This is a crop of a whole-slide image: an H&E-stained breast-cancer sentinel lymph node section at roughly 2.5× magnification (the crop spans about 1.9 mm).
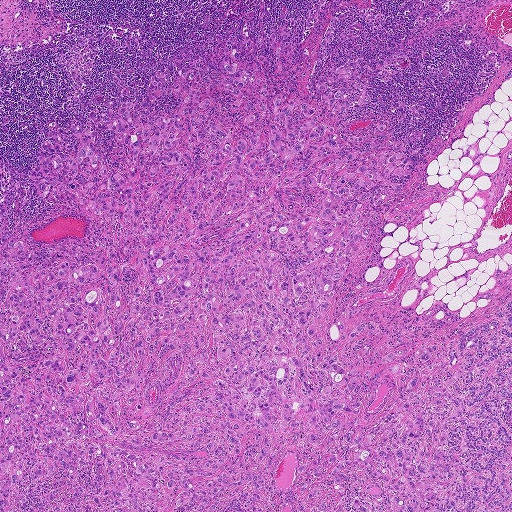
Metastatic tumour is annotated in this field.
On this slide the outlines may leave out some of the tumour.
Outlines of three tumour regions, largest first (closed clockwise paths, crop pixels): region 1: (232, 38), (320, 163), (423, 147), (319, 328), (387, 326), (344, 375), (511, 298), (511, 511), (0, 511), (4, 208), (22, 275), (104, 242), (123, 312), (155, 288), (123, 208), (37, 202), (39, 129), (92, 125), (126, 180), (92, 110), (175, 113), (150, 79), (201, 93); region 2: (330, 76), (333, 78), (332, 82), (325, 84), (328, 90), (331, 93), (341, 89), (347, 94), (348, 97), (337, 99), (336, 103), (343, 105), (357, 100), (360, 91), (353, 82), (360, 82), (367, 85), (370, 100), (357, 108), (349, 108), (348, 111), (342, 114), (338, 112), (334, 114), (328, 100), (322, 99), (316, 89), (316, 84), (321, 78), (324, 80), (323, 83), (326, 82); region 3: (283, 24), (284, 27), (283, 31), (286, 32), (287, 36), (281, 41), (291, 47), (291, 54), (288, 56), (286, 52), (286, 48), (281, 51), (281, 54), (279, 57), (274, 53), (274, 49), (270, 48), (270, 44), (268, 43), (268, 39), (274, 32), (278, 39), (279, 36), (278, 29).
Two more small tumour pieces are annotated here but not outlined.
The annotated tumour makes up about 60% of the crop.